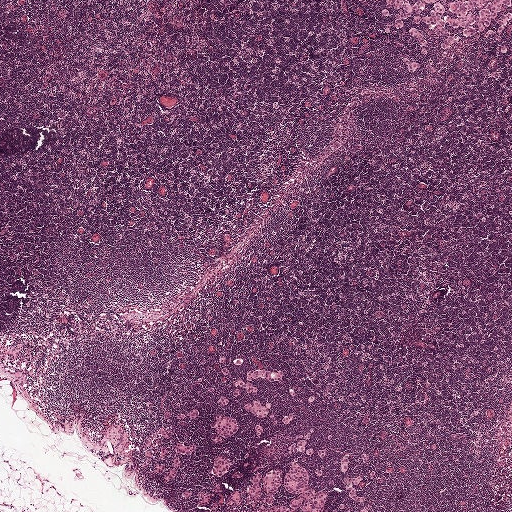
A 2.0-mm field of an H&E-stained sentinel lymph node from a breast-cancer patient (whole-slide image), shown at about 2.5×.
Outlines of the eight largest metastatic tumour regions, each a closed clockwise path in crop pixels (x, y), largest first: region 1: (353, 0), (511, 0), (511, 55), (494, 57), (480, 43), (425, 74), (408, 74), (399, 68), (400, 50), (391, 27); region 2: (292, 459), (302, 465), (307, 471), (309, 487), (315, 491), (326, 491), (322, 511), (249, 511), (249, 503), (236, 504), (226, 502), (229, 492), (235, 487), (240, 487), (243, 493), (245, 494), (245, 485), (251, 480), (254, 472), (267, 472), (278, 468), (282, 471), (281, 481), (279, 490), (274, 494), (275, 501), (272, 506), (286, 507), (288, 500), (294, 494), (286, 492), (282, 488), (285, 474), (290, 460); region 3: (162, 427), (175, 430), (175, 435), (165, 442), (160, 442), (153, 448), (152, 453), (157, 462), (165, 464), (166, 470), (169, 471), (171, 468), (170, 458), (163, 459), (159, 457), (161, 448), (169, 446), (178, 442), (188, 445), (193, 442), (196, 444), (196, 448), (193, 453), (188, 455), (176, 454), (176, 456), (180, 459), (178, 469), (172, 481), (163, 481), (163, 475), (156, 473), (152, 470), (154, 459), (152, 459), (145, 467), (142, 466), (141, 462), (147, 437); region 4: (253, 368), (283, 371), (281, 380), (271, 381), (261, 377), (257, 377), (252, 381), (256, 389), (253, 394), (250, 395), (241, 389), (238, 396), (231, 396), (230, 390), (234, 387), (232, 383), (235, 379), (245, 378); region 5: (214, 414), (236, 418), (237, 420), (237, 429), (235, 433), (228, 436), (226, 440), (219, 444), (210, 441), (209, 437), (213, 434), (210, 429); region 6: (300, 433), (310, 434), (311, 435), (310, 438), (307, 441), (304, 448), (325, 450), (326, 454), (324, 457), (320, 457), (319, 456), (313, 456), (302, 451), (292, 452), (288, 456), (283, 455), (283, 452), (289, 443), (298, 438); region 7: (221, 484), (223, 488), (222, 492), (212, 495), (211, 498), (212, 501), (217, 503), (216, 510), (208, 510), (197, 504), (195, 494), (197, 491), (209, 493), (216, 485); region 8: (250, 399), (260, 400), (264, 404), (265, 401), (268, 401), (271, 404), (271, 408), (264, 417), (256, 416), (243, 410), (244, 404).
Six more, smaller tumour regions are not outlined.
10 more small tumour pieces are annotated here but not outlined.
About 5% of this field is tumour.